H&E-stained section of a sentinel lymph node (breast cancer), from a whole-slide image, viewed at about 20×: the field is about 0.25 mm across.
Image:
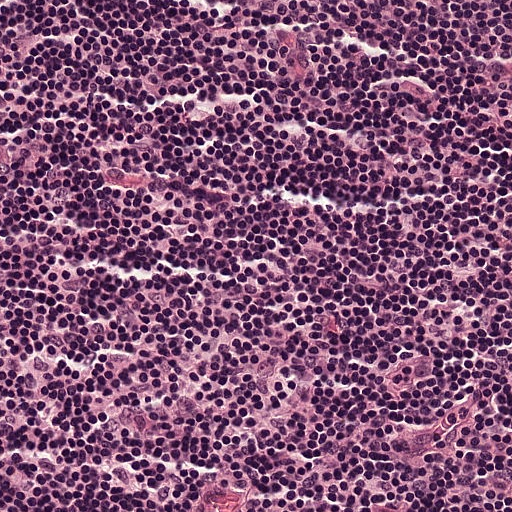
Question:
Does this lymph node field contain metastatic tumour?
Answer:
No. No metastatic tumour is outlined in this field.